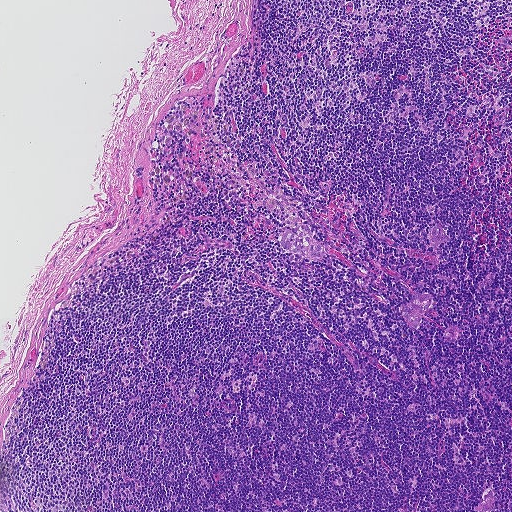
A 0.93-mm field of an H&E-stained sentinel lymph node from a breast-cancer patient (whole-slide image), shown at about 5×.
Question: Where is the metastatic tumour in this field?
Answer: Boundaries of five metastatic tumour regions, simplified and listed clockwise, largest first: region 1: (305, 224), (309, 228), (312, 239), (322, 243), (326, 254), (324, 258), (320, 261), (286, 251), (278, 243), (277, 237), (280, 232), (286, 230), (297, 234), (300, 225); region 2: (414, 293), (431, 295), (431, 301), (425, 310), (422, 321), (416, 329), (410, 328), (404, 318), (401, 308), (403, 302), (409, 302); region 3: (490, 487), (495, 500), (494, 508), (490, 511), (481, 511), (478, 508), (479, 500); region 4: (436, 227), (442, 227), (443, 232), (442, 243), (437, 246), (432, 246), (428, 241), (430, 230); region 5: (450, 325), (456, 326), (457, 332), (457, 338), (454, 342), (449, 341), (446, 336), (446, 331).
The annotated tumour makes up under 5% of the crop.